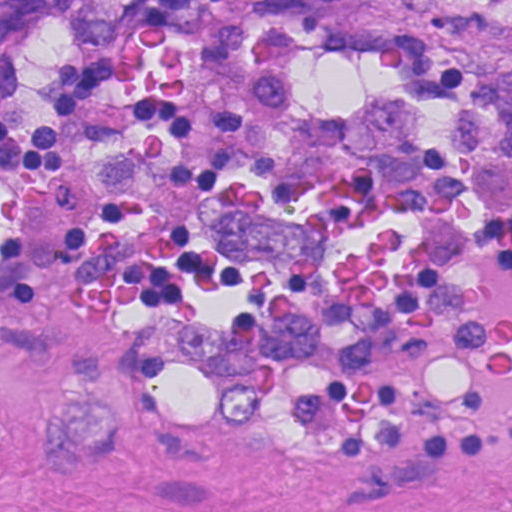
H&E-stained section of a sentinel lymph node (breast cancer), from a whole-slide image, viewed at about 40×: the field is about 0.12 mm across.
Outlines of two tumour regions, largest first (closed clockwise paths, crop pixels): region 1: (0, 0), (511, 0), (511, 207), (297, 158), (242, 136), (172, 43), (0, 18); region 2: (242, 194), (300, 215), (330, 261), (304, 309), (326, 349), (298, 367), (208, 374), (171, 333), (195, 311), (212, 331), (267, 335), (278, 282), (261, 272), (217, 264), (205, 237).
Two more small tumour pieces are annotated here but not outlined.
About 30% of this field is tumour.